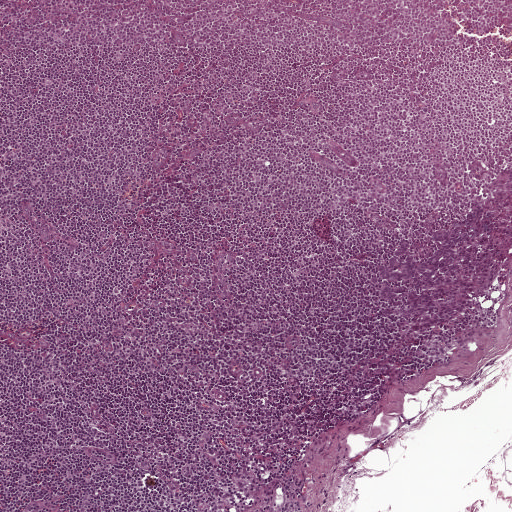
H&E-stained section of a sentinel lymph node (breast cancer), from a whole-slide image, viewed at about 5×: the field is about 1 mm across.
Metastatic tumour outline, simplified to 17 points and listed clockwise in crop pixels (x, y): (511, 159), (511, 258), (504, 285), (497, 280), (482, 297), (482, 309), (442, 331), (412, 338), (404, 334), (380, 312), (366, 273), (410, 237), (418, 260), (433, 251), (430, 232), (469, 211), (482, 187).
About 5% of this field is tumour.